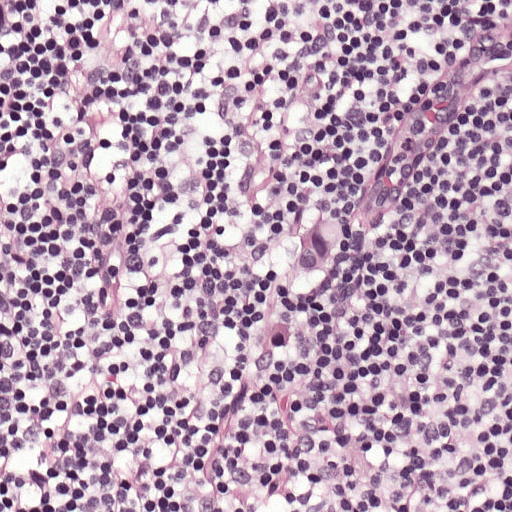
Lymph node section stained with H&E, from a whole-slide image of a breast-cancer sentinel node. Magnification about 20×, about 0.25 mm across the frame.
Metastatic tumour outline, simplified to 5 points and listed clockwise in crop pixels (x, y): (344, 210), (359, 248), (324, 279), (286, 272), (307, 214).
Under 5% of the image area is annotated as tumour.